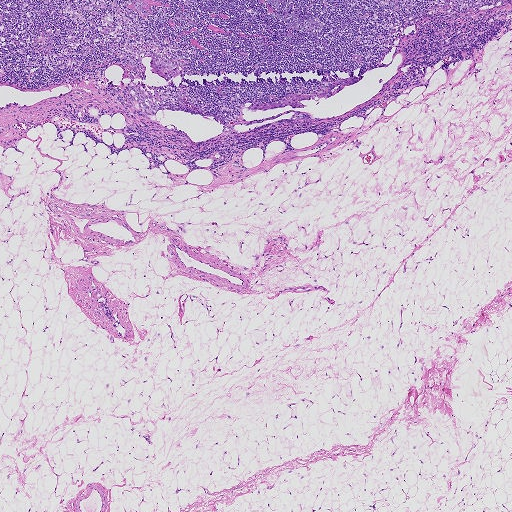
Lymph node section stained with H&E, from a whole-slide image of a breast-cancer sentinel node. Magnification about 2.5×, about 1.9 mm across the frame.
Tumour region outline (a closed clockwise path, crop pixels): (352, 76), (362, 76), (361, 80), (357, 82), (345, 86), (342, 90), (328, 99), (324, 97), (317, 101), (311, 98), (307, 101), (299, 102), (303, 104), (307, 105), (303, 107), (295, 108), (287, 105), (283, 107), (270, 109), (253, 110), (249, 109), (247, 106), (254, 102), (271, 103), (291, 94), (300, 94), (308, 95), (313, 94), (325, 90), (344, 79).
The annotated tumour makes up under 5% of the crop.